Image:
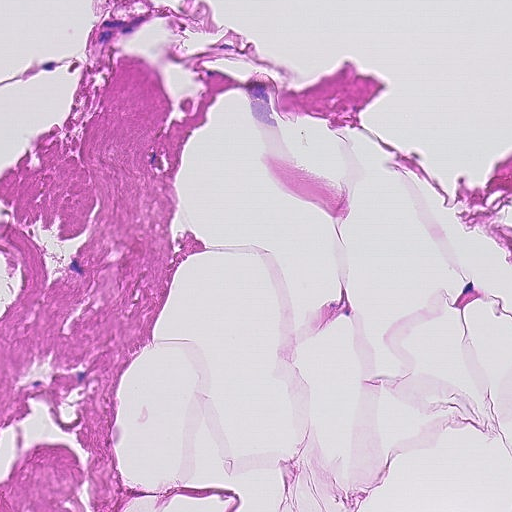
This is a crop of a whole-slide image: an H&E-stained breast-cancer sentinel lymph node section at roughly 20× magnification (the crop spans about 0.23 mm).
Question:
Does this lymph node field contain metastatic tumour?
Answer:
No. No metastatic tumour is outlined in this field.